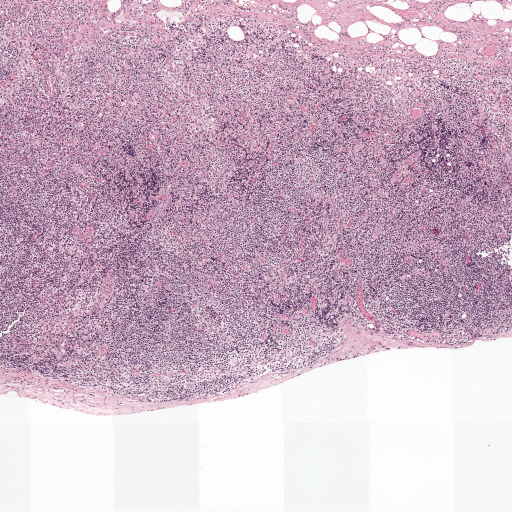
Lymph node section stained with H&E, from a whole-slide image of a breast-cancer sentinel node. Magnification about 2.5×, about 2.0 mm across the frame.
Question: Which parts of this field are metastatic tumour?
Answer: Metastatic tumour outline, simplified to 11 points and listed clockwise in crop pixels (x, y): (136, 395), (138, 395), (139, 397), (141, 396), (144, 395), (147, 396), (150, 398), (152, 400), (152, 402), (148, 402), (136, 397).
Under 5% of this field is tumour.